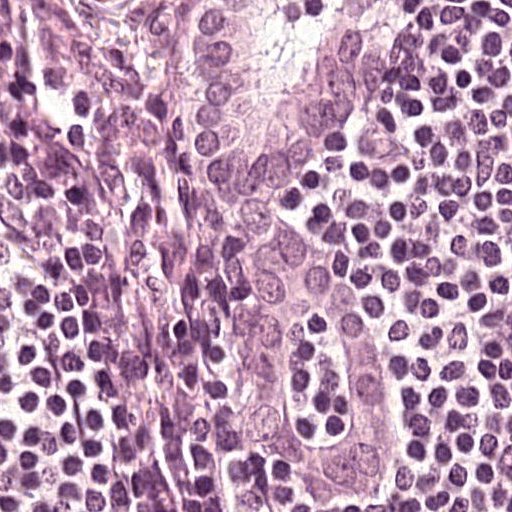
H&E-stained section of a sentinel lymph node (breast cancer), from a whole-slide image, viewed at about 40×: the field is about 0.12 mm across.
Two metastatic tumour regions, each outlined as a closed clockwise path in crop pixels (x, y), largest first: region 1: (411, 0), (333, 130), (315, 189), (272, 217), (244, 217), (217, 202), (169, 132), (169, 57), (190, 2); region 2: (301, 211), (343, 250), (401, 343), (408, 398), (404, 461), (396, 493), (383, 503), (334, 511), (267, 477), (230, 385), (230, 300), (262, 224).
Region 2 encloses a non-tumour hole of about 20% of its area.
The annotated tumour makes up about 25% of the crop.